H&E-stained section of a sentinel lymph node (breast cancer), from a whole-slide image, viewed at about 5×: the field is about 1 mm across.
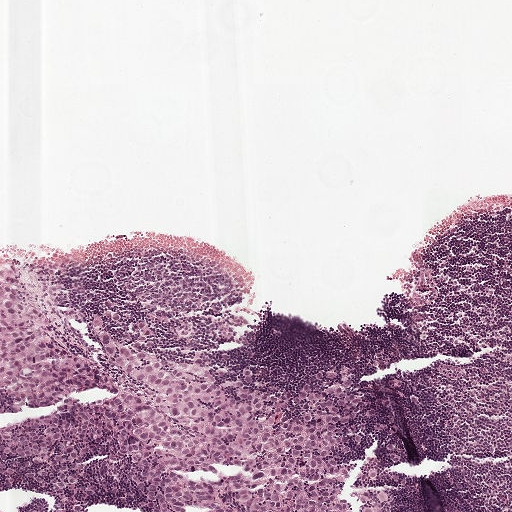
This field holds annotated metastatic tumour.
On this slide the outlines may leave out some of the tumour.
Metastatic tumour outline, simplified to 8 points and listed clockwise in crop pixels (x, y): (0, 269), (146, 332), (163, 359), (260, 380), (310, 426), (362, 448), (392, 511), (0, 511).
The annotated tumour makes up about 20% of the crop.